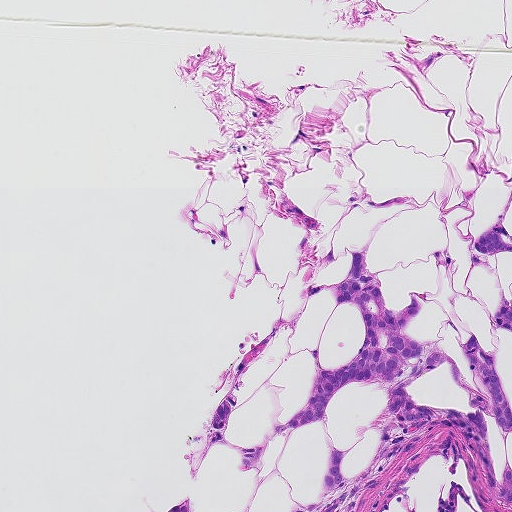
A 0.46-mm field of an H&E-stained sentinel lymph node from a breast-cancer patient (whole-slide image), shown at about 10×.
Boundaries of three metastatic tumour regions, simplified and listed clockwise, largest first: region 1: (350, 250), (391, 309), (420, 298), (408, 336), (452, 356), (490, 398), (456, 344), (472, 334), (491, 352), (492, 312), (511, 301), (511, 334), (500, 329), (494, 353), (511, 413), (511, 506), (446, 426), (350, 509), (291, 511), (312, 503), (330, 449), (348, 449), (344, 478), (369, 466), (384, 384), (345, 383), (251, 472), (224, 442), (204, 447), (220, 402), (232, 441), (251, 448), (302, 408), (314, 372), (358, 356), (362, 311), (318, 285), (344, 276); region 2: (484, 232), (507, 234), (511, 236), (511, 256), (485, 256), (476, 252), (470, 244), (474, 235); region 3: (190, 496), (192, 511), (168, 511), (176, 508), (183, 502).
Tumour covers about 10% of the frame.